A 0.25-mm field of an H&E-stained sentinel lymph node from a breast-cancer patient (whole-slide image), shown at about 20×.
Question: 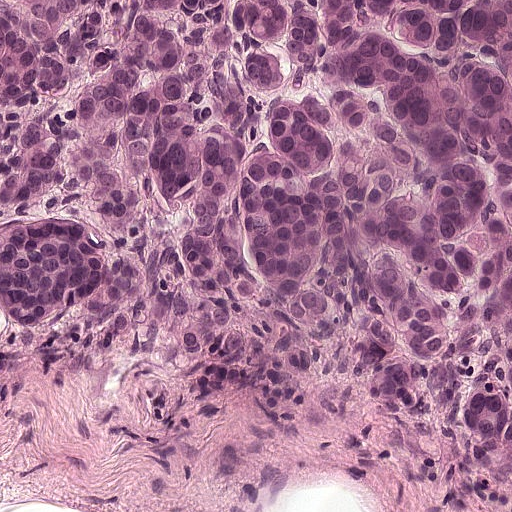
What fraction of the image area is metastatic tumour?

Choices:
 (A) about 25% to 45%
 (B) about 50% or more
 (C) about 10% to 20%
 (D) none: no tumour is outlined
 (E) about 5% or less

Answer: (B) about 50% or more
About 75% of the field is tumour.
The outlined metastatic tumour's edge, as a closed clockwise path of 8 points: (0, 0), (511, 0), (511, 494), (392, 394), (312, 366), (138, 358), (60, 403), (3, 401).